Image:
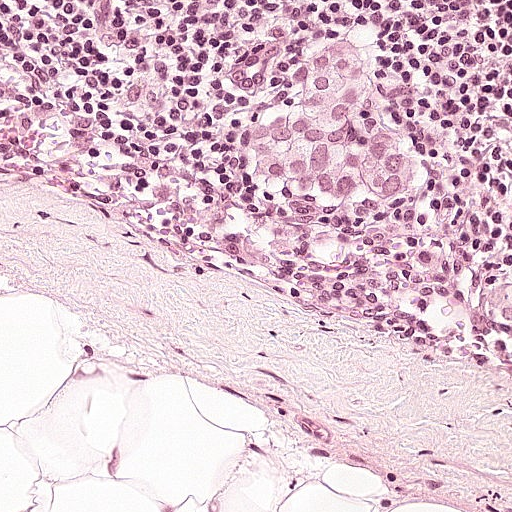
H&E-stained section of a sentinel lymph node (breast cancer), from a whole-slide image, viewed at about 20×: the field is about 0.25 mm across.
Question:
Which parts of this field are metastatic tumour?
Answer:
Two metastatic tumour regions, each outlined as a closed clockwise path in crop pixels (x, y), largest first: region 1: (322, 32), (347, 36), (353, 55), (372, 69), (404, 160), (404, 183), (386, 202), (374, 202), (344, 190), (304, 197), (280, 194), (267, 176), (238, 161), (234, 147), (244, 112), (286, 92), (284, 48); region 2: (511, 264), (511, 335), (503, 334), (490, 326), (478, 324), (468, 318), (468, 289), (474, 274), (482, 269), (503, 268), (503, 266).
About 10% of this field is tumour.